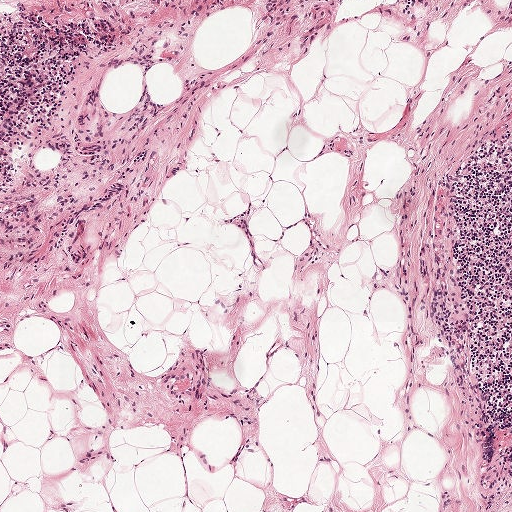
A 1-mm field of an H&E-stained sentinel lymph node from a breast-cancer patient (whole-slide image), shown at about 5×.
Question: Is any metastatic breast cancer visible in this crop?
Answer: No: no metastatic tumour is outlined anywhere in this field.